Image:
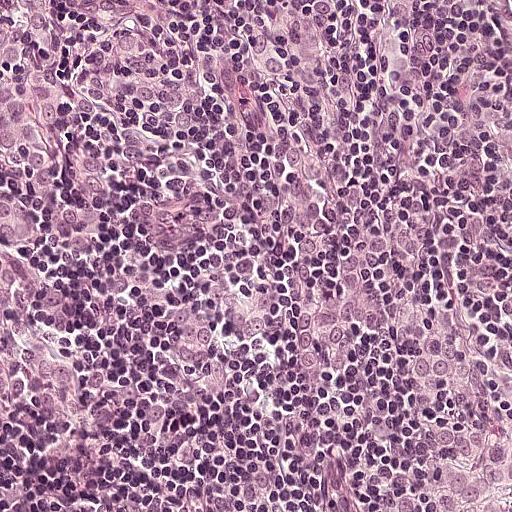
This is a crop of a whole-slide image: an H&E-stained breast-cancer sentinel lymph node section at roughly 20× magnification (the crop spans about 0.25 mm).
Question:
Where is the metastatic tumour in this field?
Answer:
One metastatic tumour region; its boundary, reduced to 16 corners and listed clockwise: (452, 346), (488, 350), (492, 362), (511, 370), (511, 511), (406, 511), (412, 496), (438, 484), (446, 468), (442, 457), (442, 430), (447, 422), (444, 403), (418, 382), (418, 372), (422, 358).
About 5% of the image area is annotated as tumour.